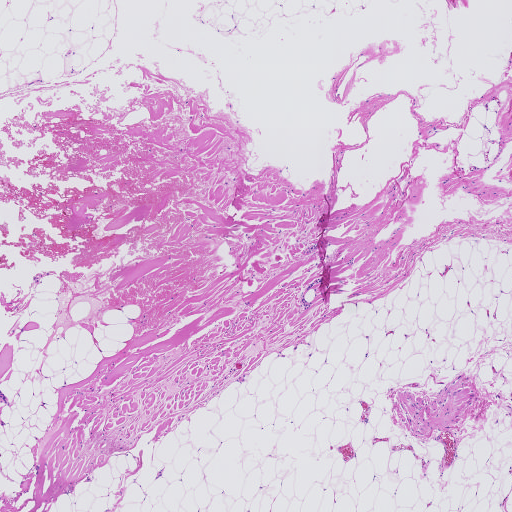
This is a crop of a whole-slide image: an H&E-stained breast-cancer sentinel lymph node section at roughly 2.5× magnification (the crop spans about 1.9 mm).